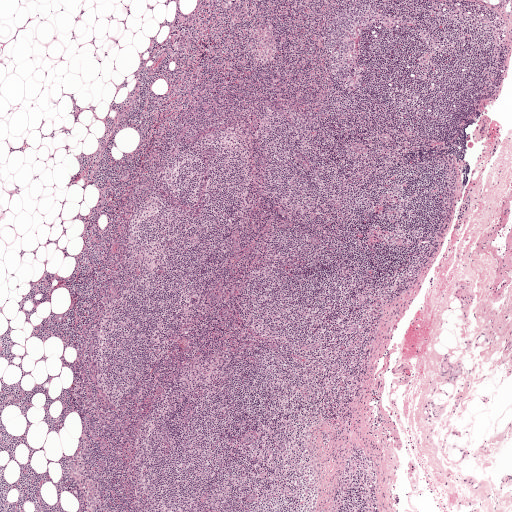
Lymph node section stained with H&E, from a whole-slide image of a breast-cancer sentinel node. Magnification about 2.5×, about 2.0 mm across the frame.